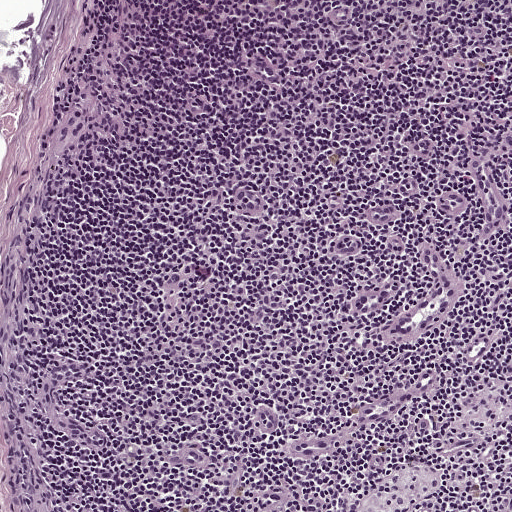
Lymph node section stained with H&E, from a whole-slide image of a breast-cancer sentinel node. Magnification about 10×, about 0.5 mm across the frame.
Tumour region outline (a closed clockwise path, crop pixels): (79, 104), (86, 114), (86, 132), (63, 155), (46, 166), (50, 138), (62, 119).
Tumour covers under 5% of the frame.